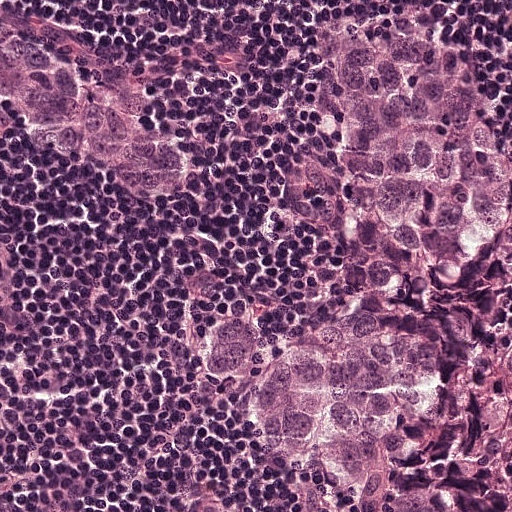
A 0.25-mm field of an H&E-stained sentinel lymph node from a breast-cancer patient (whole-slide image), shown at about 20×.
The outlined metastatic tumour's edge, as a closed clockwise path of 20 points: (511, 0), (511, 511), (314, 511), (242, 404), (198, 360), (198, 328), (216, 294), (258, 278), (337, 272), (346, 240), (280, 211), (108, 189), (1, 144), (0, 27), (99, 52), (182, 122), (242, 126), (264, 119), (302, 68), (299, 2).
The annotated tumour makes up about 60% of the crop.